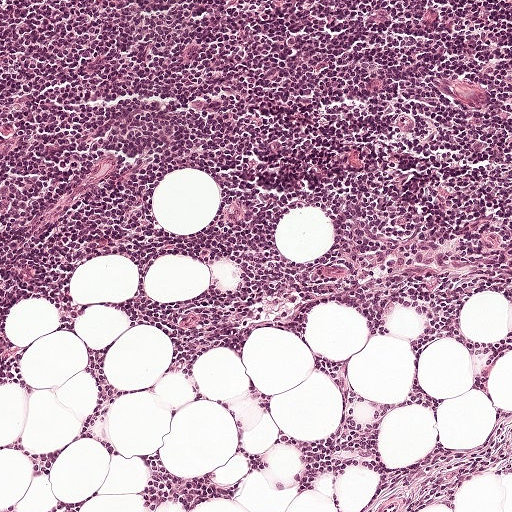
This is a crop of a whole-slide image: an H&E-stained breast-cancer sentinel lymph node section at roughly 10× magnification (the crop spans about 0.5 mm).
Question: Is there metastatic carcinoma in this field?
Answer: No: no metastatic tumour is outlined anywhere in this field.